Question: 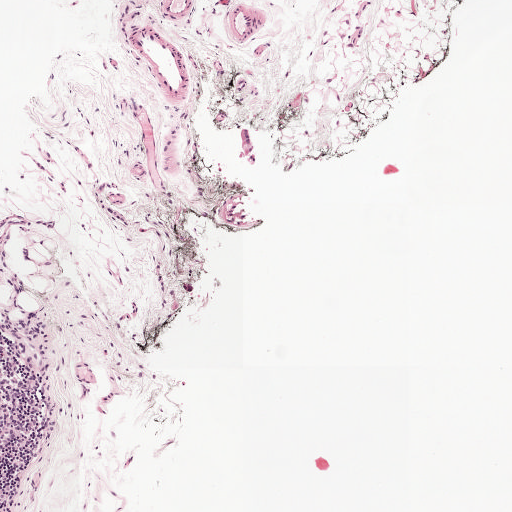
This is a crop of a whole-slide image: an H&E-stained breast-cancer sentinel lymph node section at roughly 5× magnification (the crop spans about 1 mm).
About how much of this crop is taken up by metastatic carcinoma?

Choices:
 (A) about 25% to 45%
 (B) about 50% or more
 (C) about 10% to 20%
 (D) about 5% or less
 (E) none: no tumour is outlined

Answer: (D) about 5% or less
Under 5% of the field is tumour.
Tumour region outline (a closed clockwise path, crop pixels): (252, 127), (251, 136), (257, 156), (257, 165), (249, 166), (245, 160), (238, 160), (241, 148), (238, 132), (241, 129).